Question: 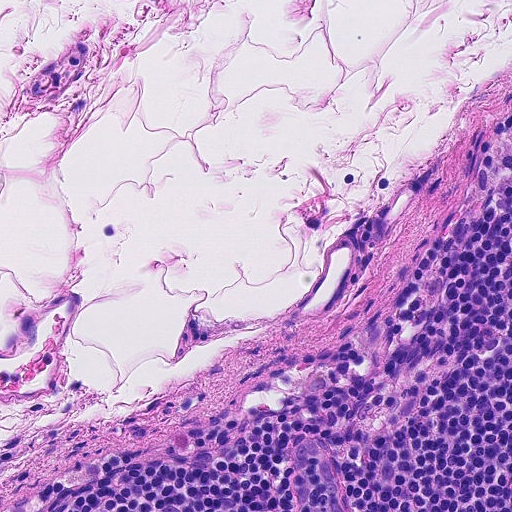
Lymph node section stained with H&E, from a whole-slide image of a breast-cancer sentinel node. Magnification about 20×, about 0.23 mm across the frame.
About how much of this crop is taken up by metastatic carcinoma?

Choices:
 (A) about 50% or more
 (B) none: no tumour is outlined
 (C) about 25% to 45%
 (D) about 10% to 20%
 (E) about 5% or less

Answer: (B) none: no tumour is outlined
No metastatic tumour is outlined in this field.